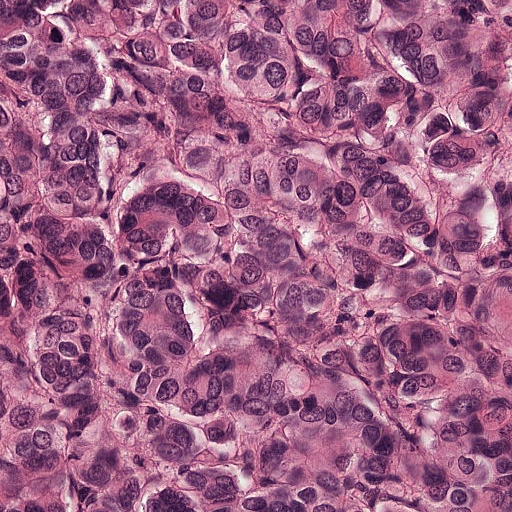
Lymph node section stained with H&E, from a whole-slide image of a breast-cancer sentinel node. Magnification about 20×, about 0.25 mm across the frame.
Metastatic tumour covers the whole field.
The annotated tumour makes up over 95% of the crop.